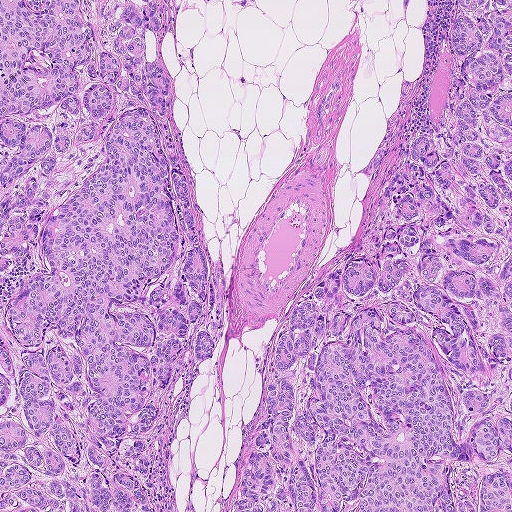
This is a crop of a whole-slide image: an H&E-stained breast-cancer sentinel lymph node section at roughly 5× magnification (the crop spans about 0.93 mm).
Two metastatic tumour regions, each outlined as a closed clockwise path in crop pixels (x, y), largest first: region 1: (0, 0), (158, 0), (167, 125), (207, 253), (218, 333), (206, 362), (196, 365), (193, 352), (169, 386), (149, 434), (151, 507), (0, 511); region 2: (456, 0), (511, 0), (511, 511), (229, 511), (293, 307), (348, 259), (378, 265), (383, 232), (406, 223), (389, 210), (426, 173), (409, 142), (426, 133), (450, 148), (455, 128), (445, 109), (464, 58), (447, 35).
The annotated tumour makes up about 65% of the crop.